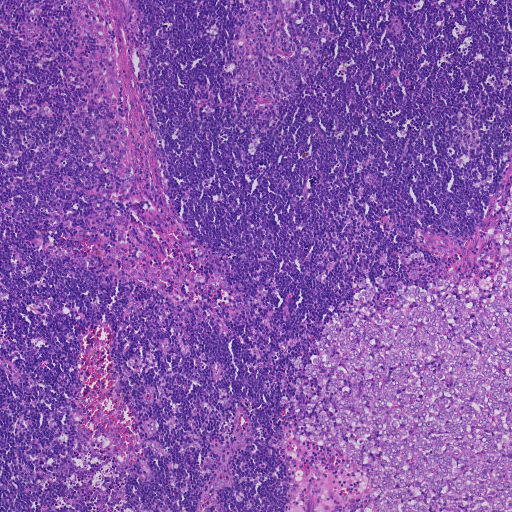
H&E-stained section of a sentinel lymph node (breast cancer), from a whole-slide image, viewed at about 5×: the field is about 0.93 mm across.
Four metastatic tumour regions, each outlined as a closed clockwise path in crop pixels (x, y), largest first: region 1: (511, 187), (511, 511), (350, 511), (343, 495), (366, 494), (370, 481), (352, 460), (344, 468), (348, 458), (291, 431), (299, 411), (280, 398), (297, 392), (304, 370), (290, 360), (312, 362), (313, 340), (362, 276), (373, 287), (370, 306), (384, 310), (413, 284), (497, 273), (495, 234); region 2: (151, 419), (155, 425), (156, 433), (150, 437), (162, 446), (161, 453), (154, 453), (150, 448), (146, 428), (147, 421); region 3: (506, 67), (510, 68), (510, 70), (506, 75), (508, 78), (509, 82), (506, 84), (501, 81), (502, 71); region 4: (215, 361), (218, 362), (219, 369), (219, 375), (217, 377), (213, 377), (213, 365).
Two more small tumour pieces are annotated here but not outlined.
About 15% of this field is tumour.